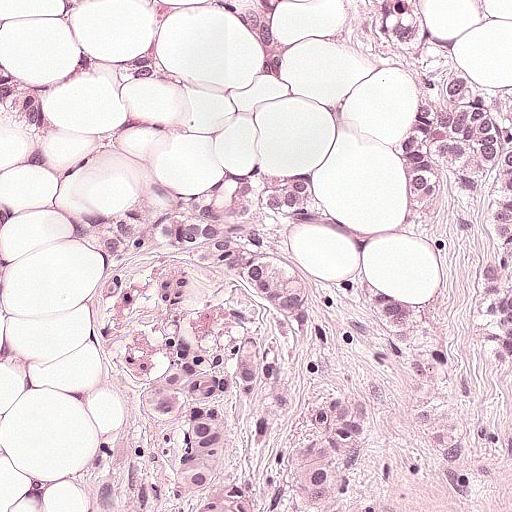
A 0.25-mm field of an H&E-stained sentinel lymph node from a breast-cancer patient (whole-slide image), shown at about 20×.
Outlines of three tumour regions, largest first (closed clockwise paths, crop pixels): region 1: (346, 0), (425, 0), (430, 34), (507, 79), (511, 511), (69, 511), (57, 486), (94, 444), (104, 388), (74, 222), (104, 218), (142, 182), (290, 164), (354, 220), (366, 253), (296, 244), (304, 274), (352, 294), (424, 296), (388, 181), (376, 56), (331, 25); region 2: (0, 60), (10, 73), (21, 78), (28, 78), (48, 92), (56, 112), (56, 127), (59, 131), (44, 135), (32, 130), (0, 125); region 3: (0, 201), (12, 203), (19, 207), (18, 226), (6, 242), (6, 277), (10, 280), (10, 298), (12, 308), (0, 310).
Tumour covers about 60% of the frame.